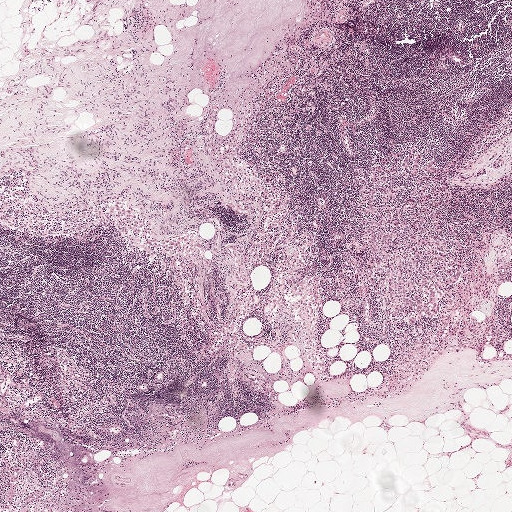
H&E-stained section of a sentinel lymph node (breast cancer), from a whole-slide image, viewed at about 2.5×: the field is about 2.0 mm across.
The outlined metastatic tumour's edge, as a closed clockwise path of 24 points: (408, 152), (424, 155), (424, 170), (428, 161), (438, 158), (435, 166), (450, 168), (452, 201), (441, 228), (457, 266), (462, 262), (457, 281), (445, 285), (438, 314), (430, 316), (427, 310), (416, 325), (390, 319), (354, 268), (368, 257), (355, 179), (372, 186), (374, 166), (402, 164).
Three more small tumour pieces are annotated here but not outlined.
About 5% of the image area is annotated as tumour.